Image:
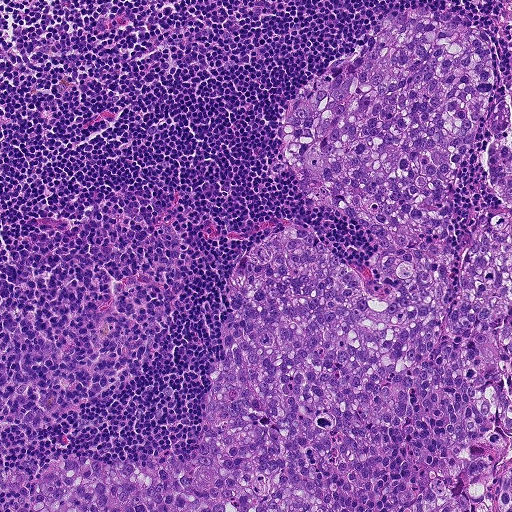
A 0.46-mm field of an H&E-stained sentinel lymph node from a breast-cancer patient (whole-slide image), shown at about 10×.
Question:
Is any metastatic breast cancer visible in this crop?
Answer:
Yes.
Tumour region outline (a closed clockwise path, crop pixels): (402, 9), (476, 34), (488, 114), (511, 96), (511, 119), (486, 120), (455, 178), (449, 296), (470, 225), (508, 206), (493, 511), (16, 511), (39, 485), (2, 495), (6, 467), (196, 446), (238, 258), (300, 227), (342, 261), (376, 249), (268, 169), (304, 81).
About 50% of the image area is annotated as tumour.